Question: 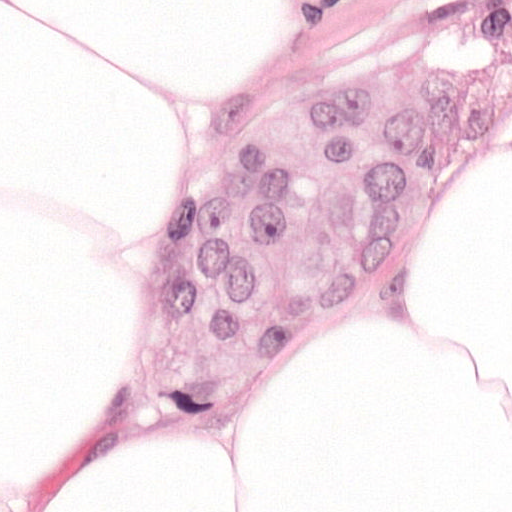
At roughly what magnification is this field shown?

Choices:
 (A) about 2.5×
 (B) about 5×
 (C) about 40×
 (D) about 10×
 (E) about 20×

Answer: (C) about 40×
H&E-stained section of a sentinel lymph node (breast cancer), from a whole-slide image, viewed at about 40×: the field is about 0.12 mm across.
Metastatic tumour outline, simplified to 11 points and listed clockwise in crop pixels (x, y): (440, 42), (477, 67), (456, 152), (396, 249), (324, 334), (233, 403), (120, 413), (112, 304), (167, 207), (230, 116), (329, 58).
About 30% of the image area is annotated as tumour.